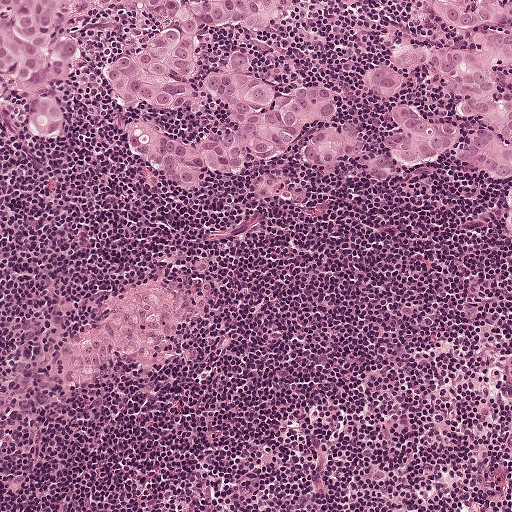
Lymph node section stained with H&E, from a whole-slide image of a breast-cancer sentinel node. Magnification about 10×, about 0.5 mm across the frame.
This field holds annotated metastatic tumour.
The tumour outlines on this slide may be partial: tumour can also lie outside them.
Boundaries of three metastatic tumour regions, simplified and listed clockwise, largest first: region 1: (0, 0), (280, 0), (292, 14), (282, 29), (268, 37), (222, 32), (204, 44), (207, 66), (230, 66), (246, 46), (258, 69), (280, 82), (330, 81), (344, 95), (337, 119), (303, 127), (281, 155), (256, 158), (249, 174), (176, 188), (131, 150), (131, 128), (170, 128), (216, 144), (234, 135), (234, 118), (220, 101), (156, 108), (113, 88), (113, 58), (157, 30), (156, 19), (118, 6), (86, 26), (84, 72), (62, 92), (72, 140), (33, 137), (15, 111), (2, 114); region 2: (436, 0), (511, 0), (511, 181), (440, 155), (396, 182), (376, 186), (378, 162), (403, 105), (470, 131), (486, 127), (458, 108), (456, 95), (439, 72), (417, 73), (397, 96), (376, 88), (369, 77), (372, 67), (394, 60), (398, 45), (450, 43), (469, 50), (468, 34); region 3: (358, 122), (363, 132), (363, 156), (335, 162), (330, 164), (320, 162), (308, 154), (311, 135), (330, 124), (340, 128).
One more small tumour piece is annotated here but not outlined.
The annotated tumour makes up about 20% of the crop.